A 0.5-mm field of an H&E-stained sentinel lymph node from a breast-cancer patient (whole-slide image), shown at about 10×.
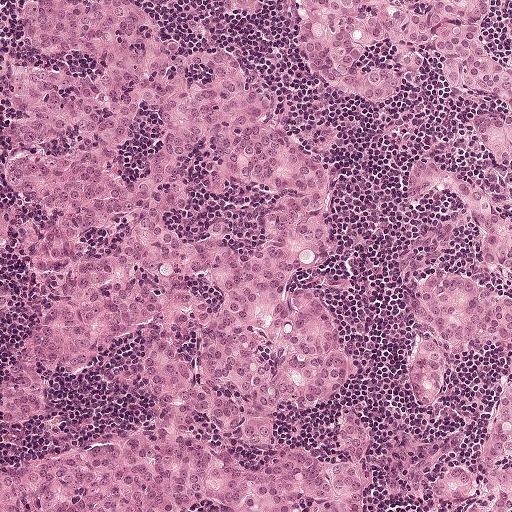
Outlines of six tumour regions, largest first (closed clockwise paths, crop pixels): region 1: (26, 0), (136, 0), (236, 60), (334, 194), (293, 289), (352, 377), (268, 431), (325, 458), (364, 420), (370, 511), (0, 511), (0, 466), (148, 410), (132, 337), (0, 424), (40, 302), (0, 200), (54, 223), (0, 166), (74, 142), (17, 141), (0, 69), (92, 67), (29, 48); region 2: (292, 0), (480, 0), (484, 39), (500, 57), (511, 31), (511, 288), (473, 263), (472, 222), (460, 200), (402, 206), (396, 168), (422, 155), (489, 184), (472, 120), (502, 118), (500, 102), (453, 92), (430, 51), (423, 74), (408, 76), (389, 100), (332, 90), (308, 74), (291, 42); region 3: (430, 260), (477, 274), (490, 289), (510, 298), (511, 349), (487, 342), (447, 358), (439, 366), (446, 372), (446, 379), (435, 404), (428, 409), (416, 403), (405, 379), (412, 319), (404, 313), (400, 300), (403, 276), (411, 264); region 4: (511, 353), (511, 511), (460, 511), (442, 496), (432, 499), (428, 491), (424, 503), (412, 496), (402, 500), (389, 494), (382, 477), (382, 452), (388, 440), (397, 434), (413, 433), (435, 440), (458, 433), (465, 441), (465, 447), (458, 460), (444, 468), (478, 468), (481, 463), (478, 449); region 5: (222, 0), (257, 0), (252, 11), (244, 12), (235, 10); region 6: (0, 279), (8, 285), (11, 294), (10, 303), (7, 306), (0, 308).
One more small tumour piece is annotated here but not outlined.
The annotated tumour makes up about 70% of the crop.